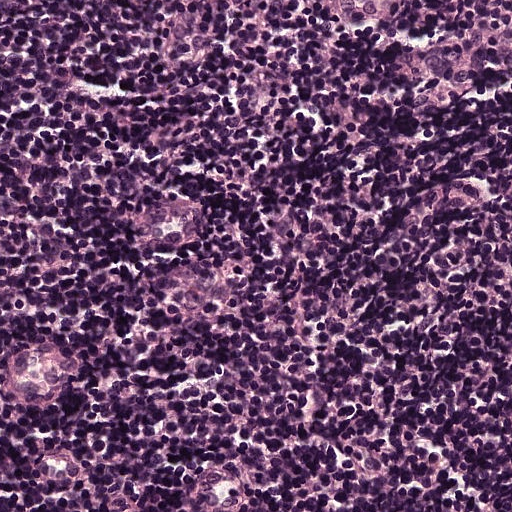
H&E-stained section of a sentinel lymph node (breast cancer), from a whole-slide image, viewed at about 20×: the field is about 0.25 mm across.
Question: Does this lymph node field contain metastatic tumour?
Answer: No: no metastatic tumour is outlined anywhere in this field.